Image:
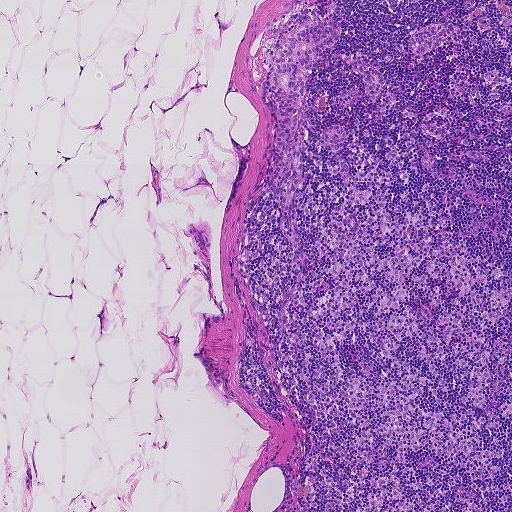
H&E-stained section of a sentinel lymph node (breast cancer), from a whole-slide image, viewed at about 5×: the field is about 0.93 mm across.
Question:
Which parts of this field are metastatic tumour?
Answer:
Outlines of four tumour regions, largest first (closed clockwise paths, crop pixels): region 1: (326, 19), (339, 22), (342, 35), (339, 41), (316, 53), (305, 69), (310, 74), (297, 109), (299, 123), (295, 135), (303, 146), (291, 225), (296, 245), (291, 244), (288, 223), (283, 221), (280, 205), (270, 192), (269, 176), (277, 144), (270, 78), (277, 51), (301, 28); region 2: (446, 23), (459, 28), (424, 53), (420, 53), (411, 49), (409, 44), (412, 36), (427, 25); region 3: (356, 54), (360, 60), (380, 71), (384, 83), (376, 100), (372, 101), (364, 88), (363, 74), (354, 71), (350, 63), (346, 63), (343, 59), (346, 57); region 4: (340, 125), (344, 128), (346, 138), (342, 148), (331, 150), (321, 147), (318, 142), (324, 127).
About 5% of the image area is annotated as tumour.